A 0.23-mm field of an H&E-stained sentinel lymph node from a breast-cancer patient (whole-slide image), shown at about 20×.
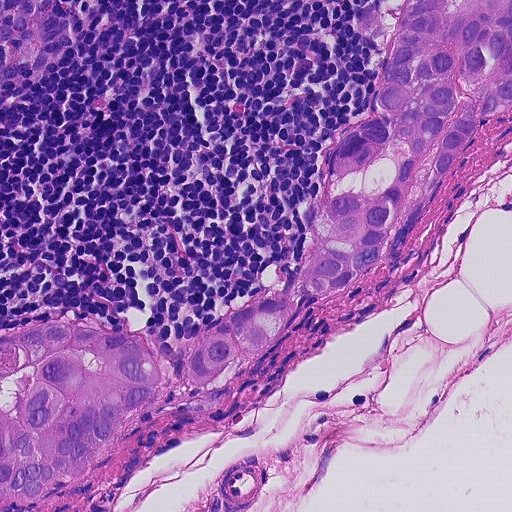
The outlined metastatic tumour's edge, as a closed clockwise path of 21 points: (349, 0), (511, 0), (511, 113), (484, 119), (466, 142), (390, 269), (296, 318), (230, 382), (161, 394), (84, 475), (20, 508), (0, 507), (0, 329), (62, 308), (200, 331), (266, 298), (290, 272), (336, 128), (368, 112), (388, 44), (354, 34).
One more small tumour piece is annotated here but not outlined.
Tumour covers about 25% of the frame.